This is a crop of a whole-slide image: an H&E-stained breast-cancer sentinel lymph node section at roughly 10× magnification (the crop spans about 0.5 mm).
Image:
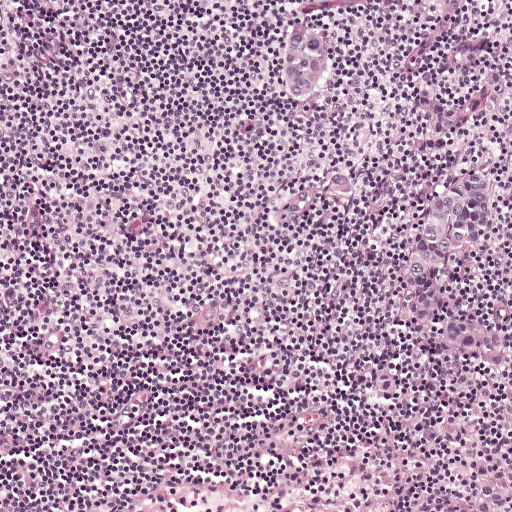
Question:
Show where the tumour is in this image.
Answer:
Outlines of six tumour regions, largest first (closed clockwise paths, crop pixels): region 1: (482, 170), (492, 191), (492, 218), (484, 243), (460, 256), (449, 278), (445, 302), (423, 317), (396, 278), (394, 254), (404, 227), (417, 204), (434, 187), (455, 174); region 2: (299, 19), (326, 20), (336, 41), (336, 64), (327, 87), (308, 99), (286, 87), (279, 66), (284, 39); region 3: (468, 309), (511, 330), (511, 360), (463, 361), (436, 356), (427, 335), (442, 315); region 4: (501, 455), (511, 455), (511, 511), (437, 511), (436, 500), (453, 479), (475, 464); region 5: (420, 92), (443, 100), (457, 113), (449, 133), (445, 150), (419, 154), (414, 145), (423, 139), (431, 118), (419, 103); region 6: (344, 166), (358, 187), (357, 200), (336, 210), (324, 201), (328, 180).
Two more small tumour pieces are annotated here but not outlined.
The annotated tumour makes up about 10% of the crop.